Image:
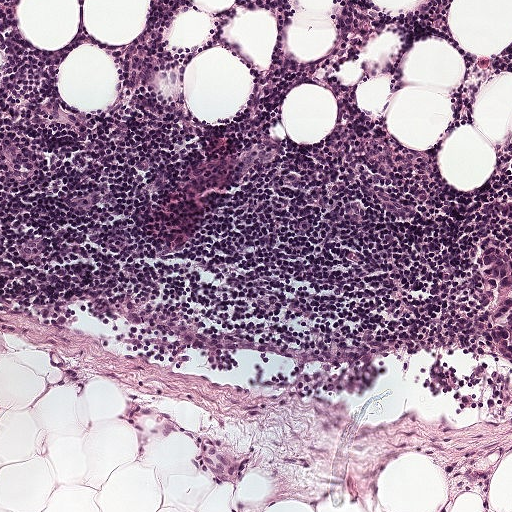
A 0.5-mm field of an H&E-stained sentinel lymph node from a breast-cancer patient (whole-slide image), shown at about 10×.
Question:
Where is the metastatic tumour in this field? Give each region's outline as (x, y) pixel points.
Answer:
Metastatic tumour outline, simplified to 16 points and listed clockwise in crop pixels (x, y): (511, 308), (511, 379), (508, 378), (508, 377), (504, 374), (504, 373), (500, 372), (498, 369), (496, 361), (496, 356), (497, 343), (498, 343), (499, 338), (506, 322), (508, 318), (510, 311).
Under 5% of this field is tumour.